H&E-stained section of a sentinel lymph node (breast cancer), from a whole-slide image, viewed at about 2.5×: the field is about 2.0 mm across.
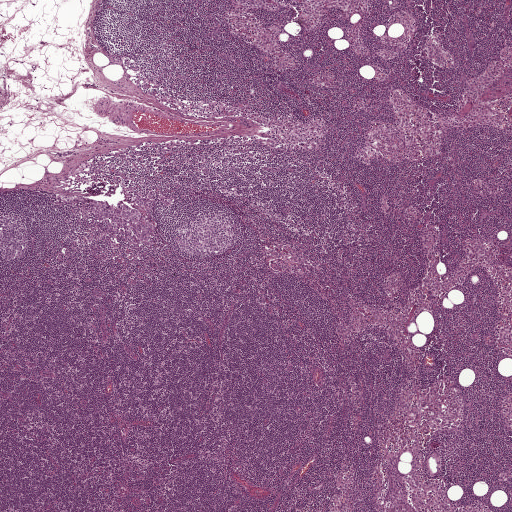
Tumour region outline (a closed clockwise path, crop pixels): (152, 189), (159, 193), (161, 189), (171, 198), (169, 200), (170, 207), (161, 204), (155, 198), (152, 216), (154, 244), (145, 246), (119, 237), (110, 239), (101, 223), (84, 219), (73, 207), (57, 198), (60, 194), (77, 194), (105, 200), (113, 205), (121, 200), (147, 216), (135, 197).
Tumour covers under 5% of the frame.